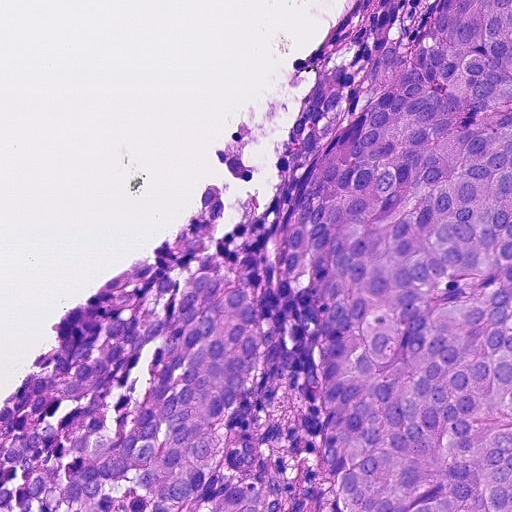
H&E-stained section of a sentinel lymph node (breast cancer), from a whole-slide image, viewed at about 20×: the field is about 0.23 mm across.
This field holds annotated metastatic tumour.
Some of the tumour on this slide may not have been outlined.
Metastatic tumour outline, simplified to 21 points and listed clockwise in crop pixels (x, y): (341, 0), (407, 0), (410, 33), (434, 0), (511, 0), (511, 511), (0, 511), (0, 410), (67, 312), (186, 225), (212, 178), (226, 235), (266, 218), (318, 70), (258, 127), (248, 146), (254, 177), (234, 180), (222, 160), (226, 134), (308, 61).
About 70% of the image area is annotated as tumour.